Question: 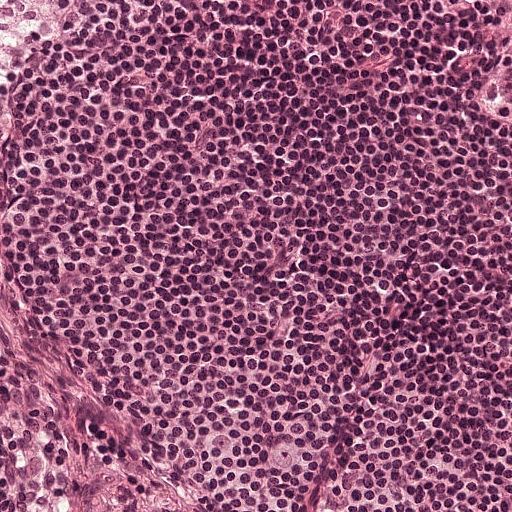
H&E-stained section of a sentinel lymph node (breast cancer), from a whole-slide image, viewed at about 20×: the field is about 0.25 mm across.
Estimate the proportion of this field that is metastatic tumour.

Choices:
 (A) none: no tumour is outlined
 (B) about 5% or less
 (C) about 10% to 20%
 (D) about 25% to 45%
 (E) about 50% or more

Answer: (A) none: no tumour is outlined
No metastatic tumour is outlined in this field.